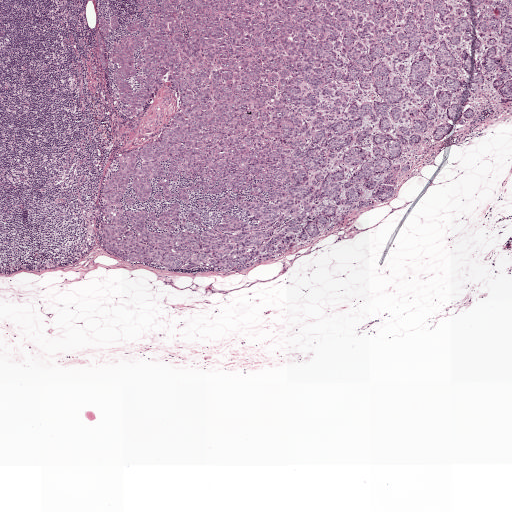
H&E-stained section of a sentinel lymph node (breast cancer), from a whole-slide image, viewed at about 2.5×: the field is about 2.0 mm across.
Tumour region outline (a closed clockwise path, crop pixels): (511, 0), (511, 106), (485, 84), (483, 100), (466, 102), (487, 119), (451, 120), (423, 156), (404, 150), (395, 194), (349, 205), (340, 230), (252, 268), (132, 263), (101, 246), (104, 185), (178, 101), (162, 85), (130, 121), (118, 114), (96, 34), (105, 15), (131, 23), (137, 6).
The annotated tumour makes up about 30% of the crop.